Question: 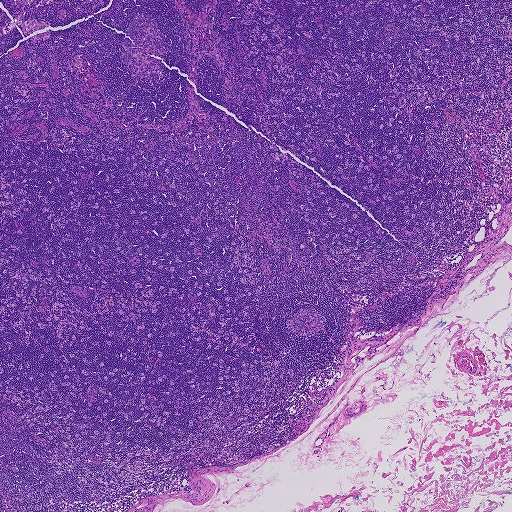
About what magnification does this crop show?

Choices:
 (A) about 5×
 (B) about 20×
 (C) about 10×
 (D) about 40×
 (E) about 2.5×

Answer: (E) about 2.5×
This is a crop of a whole-slide image: an H&E-stained breast-cancer sentinel lymph node section at roughly 2.5× magnification (the crop spans about 1.9 mm).